Image:
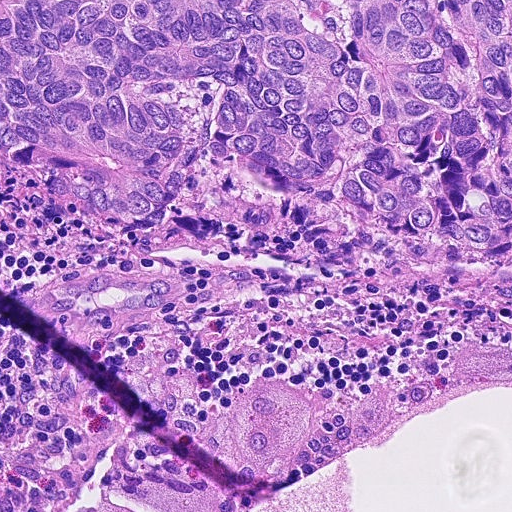
Lymph node section stained with H&E, from a whole-slide image of a breast-cancer sentinel node. Magnification about 20×, about 0.23 mm across the frame.
Question:
Trace the edge of each tumour region in this crop, as (x, y) pixel points.
Answer:
Tumour region outline (a closed clockwise path, crop pixels): (0, 0), (511, 0), (511, 250), (422, 258), (342, 251), (315, 232), (198, 198), (155, 225), (72, 227), (30, 218), (0, 168).
Tumour covers about 45% of the frame.